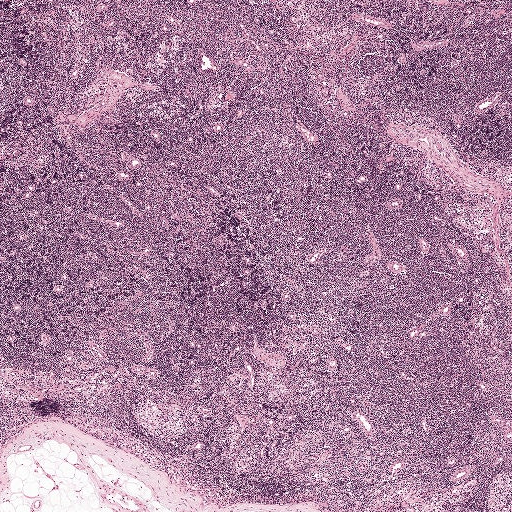
H&E-stained section of a sentinel lymph node (breast cancer), from a whole-slide image, viewed at about 2.5×: the field is about 2.0 mm across.
Question: Is any metastatic breast cancer visible in this crop?
Answer: No. No metastatic tumour is outlined in this field.